A 2.0-mm field of an H&E-stained sentinel lymph node from a breast-cancer patient (whole-slide image), shown at about 2.5×.
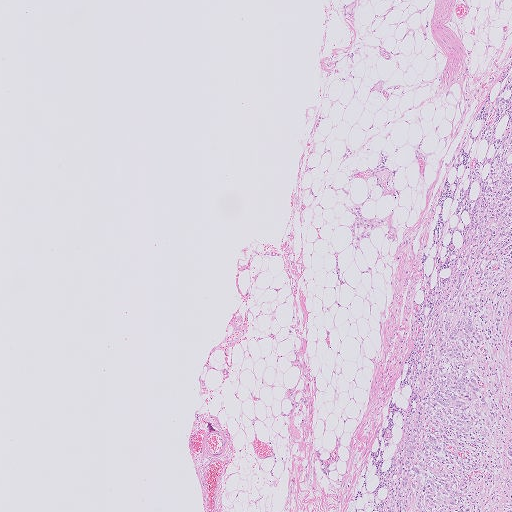
Metastatic tumour outline, simplified to 8 points and listed clockwise in crop pixels (x, y): (510, 94), (511, 511), (382, 511), (405, 450), (412, 346), (444, 258), (465, 237), (483, 199).
About 10% of the image area is annotated as tumour.